H&E-stained section of a sentinel lymph node (breast cancer), from a whole-slide image, viewed at about 10×: the field is about 0.46 mm across.
Question: 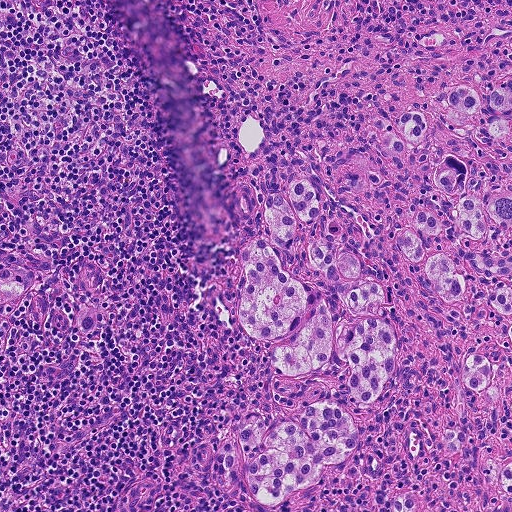
About how much of this crop is taken up by metastatic carcinoma?

Choices:
 (A) about 10% to 20%
 (B) about 5% or less
 (C) about 50% or more
 (D) about 25% to 45%
 (E) none: no tumour is outlined

Answer: (A) about 10% to 20%
Boundaries of six metastatic tumour regions, simplified and listed clockwise, largest first: region 1: (301, 179), (321, 213), (298, 222), (295, 240), (334, 243), (384, 287), (395, 356), (372, 409), (350, 396), (349, 368), (325, 371), (360, 446), (315, 486), (263, 506), (242, 487), (224, 490), (213, 464), (246, 416), (273, 422), (274, 344), (235, 318), (239, 259), (269, 237), (260, 203); region 2: (451, 154), (463, 157), (468, 169), (469, 194), (482, 199), (511, 185), (511, 320), (500, 316), (492, 306), (462, 329), (450, 325), (422, 267), (400, 254), (395, 233), (406, 226), (404, 212), (410, 200), (419, 209), (444, 215), (456, 198), (433, 184), (430, 171), (438, 160); region 3: (463, 85), (486, 94), (502, 87), (511, 90), (511, 140), (498, 145), (485, 145), (474, 138), (459, 136), (447, 130), (432, 102), (440, 92), (450, 86); region 4: (417, 110), (428, 116), (428, 129), (420, 140), (406, 142), (409, 151), (397, 154), (385, 150), (373, 127), (378, 116), (390, 122), (397, 132), (395, 121), (404, 112); region 5: (479, 354), (490, 361), (492, 372), (491, 385), (480, 393), (468, 390), (460, 379), (466, 357); region 6: (492, 456), (498, 468), (511, 462), (511, 497), (504, 490), (498, 478), (492, 482), (483, 476), (482, 463).
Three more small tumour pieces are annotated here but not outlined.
About 20% of the field is tumour.